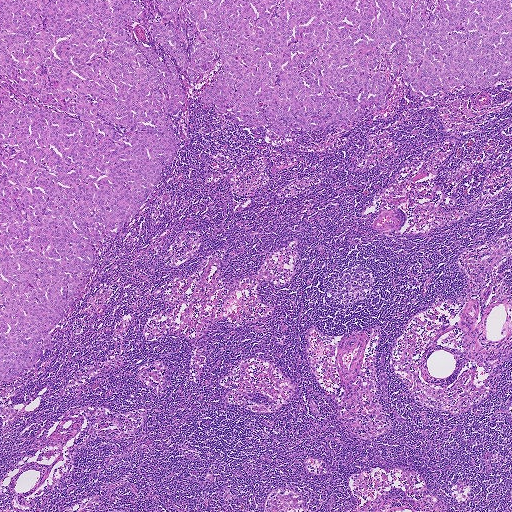
This is a crop of a whole-slide image: an H&E-stained breast-cancer sentinel lymph node section at roughly 2.5× magnification (the crop spans about 1.9 mm).
Metastatic tumour is annotated in this field.
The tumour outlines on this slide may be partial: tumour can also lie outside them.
The outlined metastatic tumour's edge, as a closed clockwise path of 20 points: (0, 0), (511, 0), (511, 77), (413, 98), (386, 58), (385, 105), (319, 130), (240, 124), (201, 102), (220, 56), (194, 83), (173, 61), (186, 99), (171, 117), (171, 165), (129, 222), (94, 244), (87, 282), (53, 339), (3, 384).
About 30% of the image area is annotated as tumour.